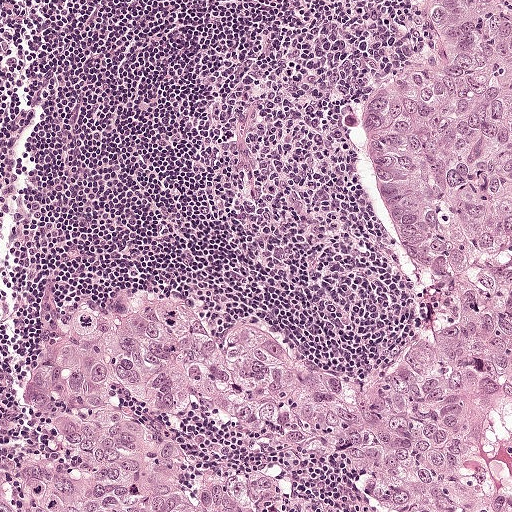
Lymph node section stained with H&E, from a whole-slide image of a breast-cancer sentinel node. Magnification about 10×, about 0.5 mm across the frame.
Question: Where is the metastatic tumour in this field? Give each region's outline as (x, y) pixel points.
Answer: Tumour region outline (a closed clockwise path, crop pixels): (511, 0), (511, 511), (0, 511), (0, 481), (47, 470), (17, 425), (26, 355), (88, 302), (155, 291), (188, 303), (208, 336), (245, 330), (352, 379), (394, 365), (418, 331), (449, 314), (382, 215), (359, 134), (383, 77), (421, 32), (415, 3).
The annotated tumour makes up about 50% of the crop.

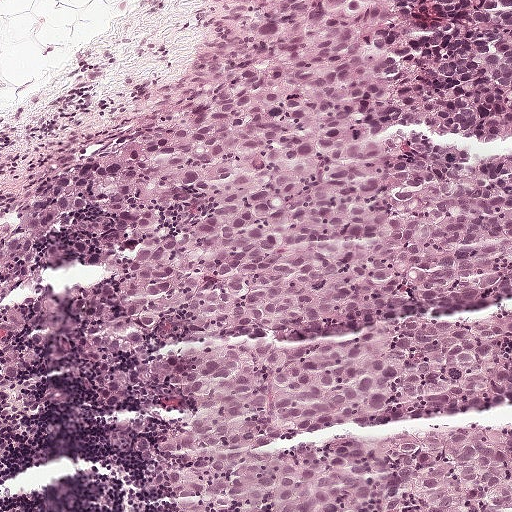
Lymph node section stained with H&E, from a whole-slide image of a breast-cancer sentinel node. Magnification about 10×, about 0.5 mm across the frame.
Question: Where is the metastatic tumour in this field? Give each region's outline as (x, y) pixel points.
Answer: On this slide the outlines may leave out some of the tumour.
Tumour region outline (a closed clockwise path, crop pixels): (511, 0), (511, 511), (136, 511), (86, 415), (90, 374), (108, 348), (90, 284), (0, 314), (0, 187), (198, 3).
The annotated tumour makes up about 85% of the crop.

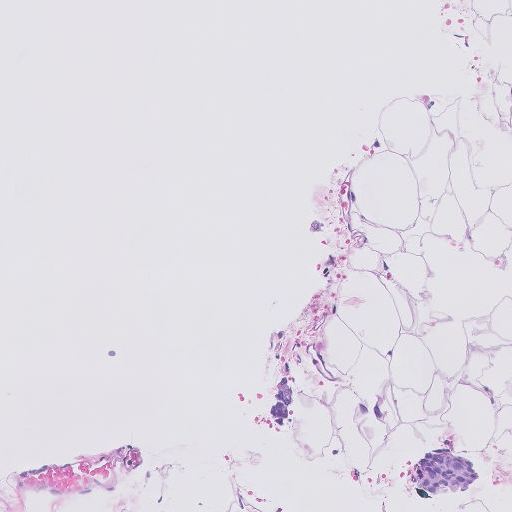
This is a crop of a whole-slide image: an H&E-stained breast-cancer sentinel lymph node section at roughly 10× magnification (the crop spans about 0.51 mm).
Question: Where is the metastatic tumour in this field? Give each region's outline as (x, y) pixel points.
Answer: Outlines of three tumour regions, largest first (closed clockwise paths, crop pixels): region 1: (450, 438), (477, 457), (492, 488), (424, 499), (401, 478), (424, 442); region 2: (278, 359), (304, 368), (292, 432), (260, 426); region 3: (305, 218), (332, 218), (332, 239), (303, 238).
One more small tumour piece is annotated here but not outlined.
Tumour covers under 5% of the frame.

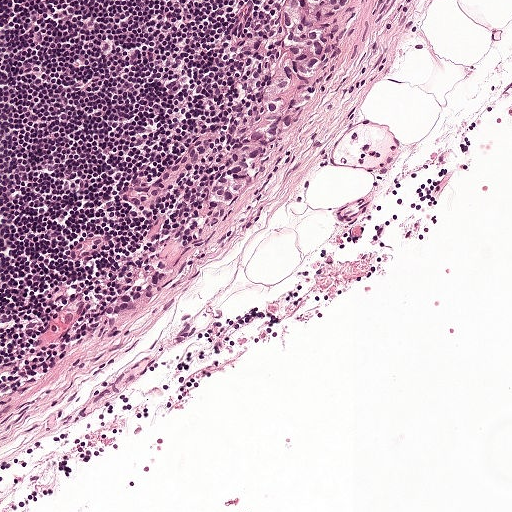
A 0.5-mm field of an H&E-stained sentinel lymph node from a breast-cancer patient (whole-slide image), shown at about 10×.
Question: Where is the metastatic tumour in this field? Give each region's outline as (x, y) pixel points.
Answer: One metastatic tumour region; its boundary, reduced to 12 corners and listed clockwise: (289, 0), (347, 0), (339, 51), (316, 88), (296, 138), (265, 166), (234, 216), (223, 226), (207, 226), (197, 219), (234, 136), (274, 61).
The annotated tumour makes up about 5% of the crop.